Question: 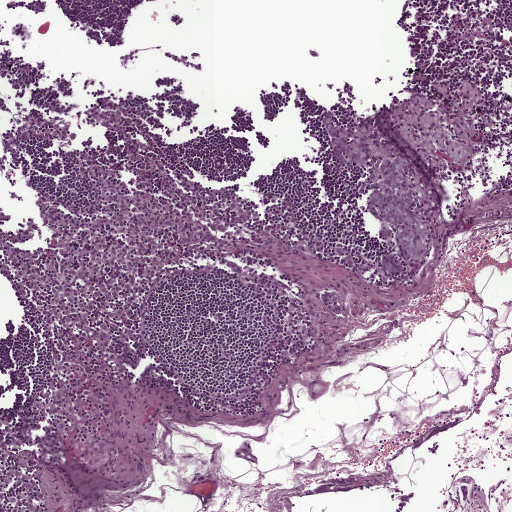
About what magnification does this crop show?

Choices:
 (A) about 10×
 (B) about 5×
 (C) about 20×
 (D) about 2.5×
 (E) about 40×

Answer: (B) about 5×
Lymph node section stained with H&E, from a whole-slide image of a breast-cancer sentinel node. Magnification about 5×, about 1 mm across the frame.
Boundaries of three metastatic tumour regions, simplified and listed clockwise, largest first: region 1: (454, 74), (467, 76), (486, 95), (488, 106), (476, 164), (465, 170), (449, 166), (436, 247), (423, 270), (413, 271), (399, 258), (394, 243), (381, 241), (373, 217), (363, 213), (365, 168), (330, 158), (321, 123), (329, 107), (344, 125), (353, 114); region 2: (322, 290), (333, 290), (345, 295), (348, 307), (347, 318), (335, 318), (327, 311), (321, 302); region 3: (388, 254), (395, 257), (401, 266), (400, 273), (392, 273), (383, 270), (381, 256).
Tumour covers about 5% of the frame.